Question: 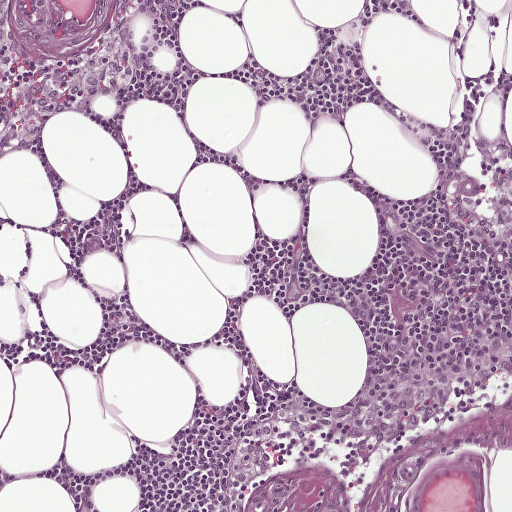
Which magnification is this H&E lymph node field most likely shown at?

Choices:
 (A) about 40×
 (B) about 20×
 (C) about 10×
 (D) about 2.5×
 (E) about 5×

Answer: (C) about 10×
A 0.5-mm field of an H&E-stained sentinel lymph node from a breast-cancer patient (whole-slide image), shown at about 10×.